Question: 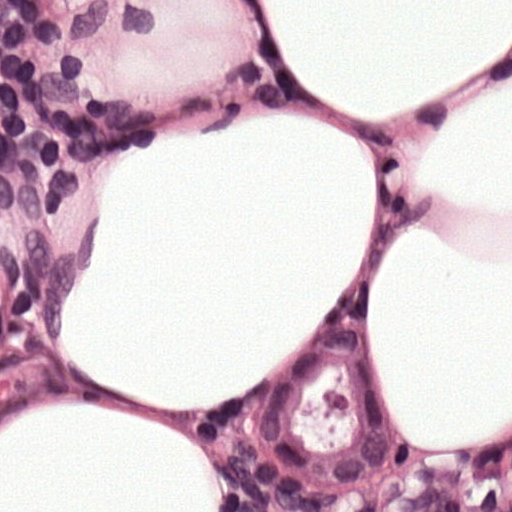
Which magnification is this H&E lymph node field most likely shown at?

Choices:
 (A) about 5×
 (B) about 10×
 (C) about 40×
 (D) about 20×
 (E) about 2.5×

Answer: (C) about 40×
Lymph node section stained with H&E, from a whole-slide image of a breast-cancer sentinel node. Magnification about 40×, about 0.12 mm across the frame.
Tumour region outline (a closed clockwise path, crop pixels): (318, 326), (386, 329), (415, 404), (397, 501), (309, 505), (236, 452), (257, 372).
The annotated tumour makes up about 10% of the crop.